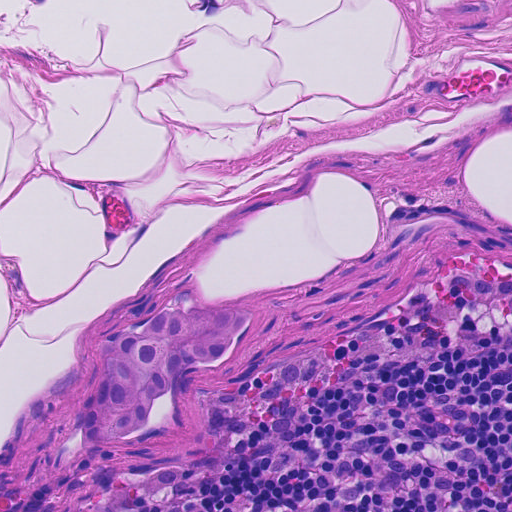
This is a crop of a whole-slide image: an H&E-stained breast-cancer sentinel lymph node section at roughly 20× magnification (the crop spans about 0.23 mm).
One metastatic tumour region; its boundary, reduced to 17 corners and listed clockwise: (204, 302), (256, 310), (251, 329), (237, 336), (230, 357), (215, 367), (198, 367), (181, 379), (144, 428), (97, 445), (78, 442), (71, 431), (70, 411), (94, 360), (95, 334), (149, 320), (161, 310).
Tumour covers about 5% of the frame.